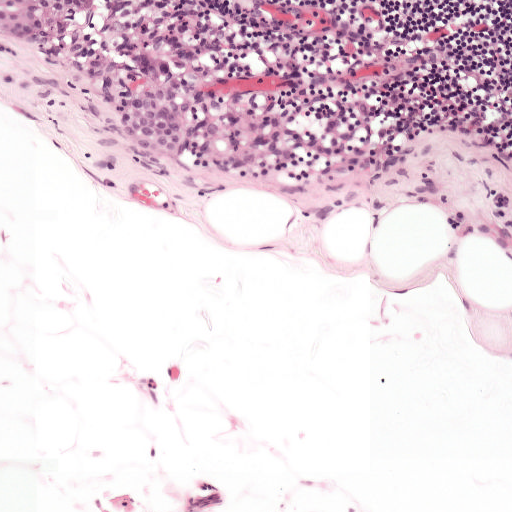
This is a crop of a whole-slide image: an H&E-stained breast-cancer sentinel lymph node section at roughly 10× magnification (the crop spans about 0.5 mm).
Outlines of two tumour regions, largest first (closed clockwise paths, crop pixels): region 1: (164, 84), (186, 91), (197, 114), (192, 142), (174, 160), (149, 165), (126, 154), (117, 129), (121, 102), (139, 85); region 2: (0, 0), (97, 0), (89, 17), (48, 49), (24, 46), (0, 34).
Tumour covers about 5% of the frame.